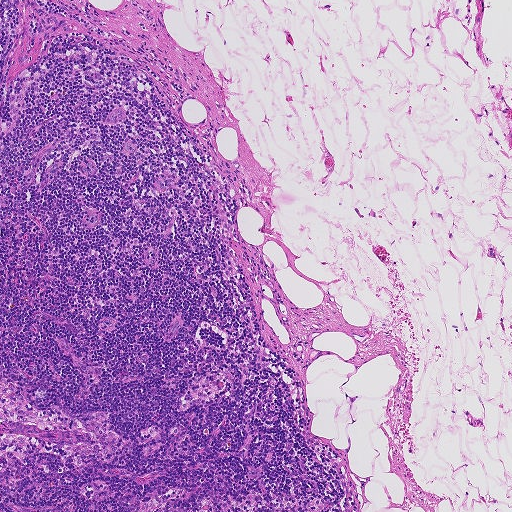
A 0.93-mm field of an H&E-stained sentinel lymph node from a breast-cancer patient (whole-slide image), shown at about 5×.